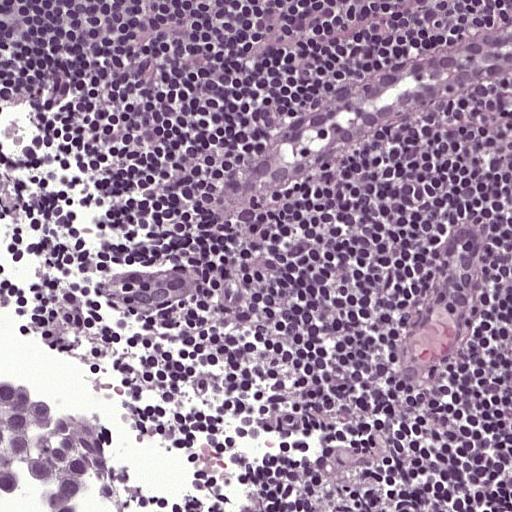
This is a crop of a whole-slide image: an H&E-stained breast-cancer sentinel lymph node section at roughly 20× magnification (the crop spans about 0.25 mm).
One metastatic tumour region; its boundary, reduced to 6 corners and listed clockwise: (7, 374), (80, 392), (115, 440), (132, 511), (0, 511), (0, 377).
Tumour covers about 5% of the frame.